H&E-stained section of a sentinel lymph node (breast cancer), from a whole-slide image, viewed at about 10×: the field is about 0.46 mm across.
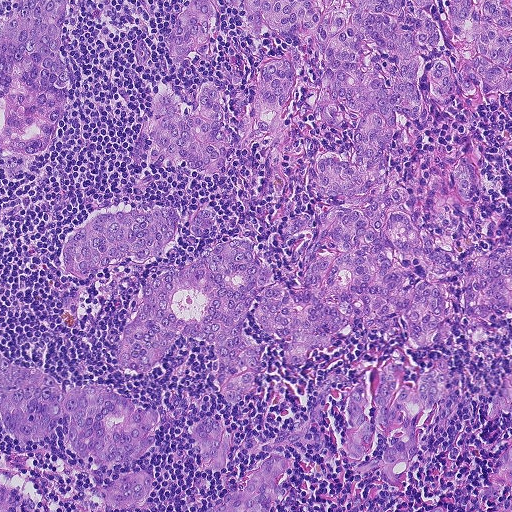
Question: Is any metastatic breast cancer visible in this crop?
Answer: Yes.
The eight largest tumour regions' boundaries, simplified and listed clockwise, largest first: region 1: (433, 0), (427, 118), (393, 112), (381, 186), (421, 193), (466, 156), (473, 201), (417, 231), (456, 256), (511, 248), (511, 320), (471, 319), (460, 278), (432, 274), (440, 344), (406, 345), (402, 316), (355, 319), (289, 365), (257, 293), (243, 335), (268, 343), (265, 375), (233, 403), (199, 342), (149, 374), (119, 364), (143, 282), (224, 241), (300, 285), (286, 223), (340, 202), (308, 165), (352, 161), (361, 116), (317, 115), (311, 36), (262, 19), (258, 37), (221, 2); region 2: (18, 0), (67, 0), (68, 15), (60, 45), (70, 73), (70, 88), (56, 132), (48, 146), (34, 154), (30, 168), (19, 177), (4, 176), (0, 169), (0, 159), (6, 152), (0, 151), (0, 34); region 3: (0, 353), (15, 366), (46, 374), (61, 390), (103, 384), (120, 397), (159, 413), (151, 433), (159, 439), (154, 448), (126, 463), (94, 464), (68, 445), (71, 424), (62, 418), (50, 434), (30, 441), (11, 432), (2, 412); region 4: (384, 364), (394, 365), (404, 385), (415, 392), (421, 373), (441, 368), (446, 389), (436, 408), (416, 417), (420, 452), (400, 490), (380, 469), (361, 474), (361, 465), (382, 459), (393, 439), (375, 428), (362, 459), (353, 464), (346, 455), (346, 401), (358, 383), (366, 390), (369, 412); region 5: (447, 0), (511, 0), (510, 69), (511, 90), (472, 97), (460, 94), (450, 99), (438, 99), (429, 92), (431, 69), (438, 59), (449, 62), (453, 69), (463, 63), (458, 52), (448, 46), (441, 21); region 6: (205, 82), (216, 84), (230, 138), (226, 171), (219, 179), (188, 170), (155, 166), (146, 146), (144, 157), (134, 163), (153, 89), (164, 86), (194, 111), (198, 90); region 7: (163, 204), (177, 209), (182, 223), (170, 250), (158, 260), (142, 264), (113, 262), (92, 281), (76, 280), (66, 270), (60, 254), (63, 239), (101, 211); region 8: (284, 57), (291, 66), (293, 76), (282, 106), (282, 117), (288, 126), (288, 137), (282, 147), (272, 149), (258, 133), (252, 112), (254, 101), (262, 80), (259, 75), (264, 64), (273, 58).
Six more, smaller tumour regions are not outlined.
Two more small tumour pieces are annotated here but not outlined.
The annotated tumour makes up about 45% of the crop.